Image:
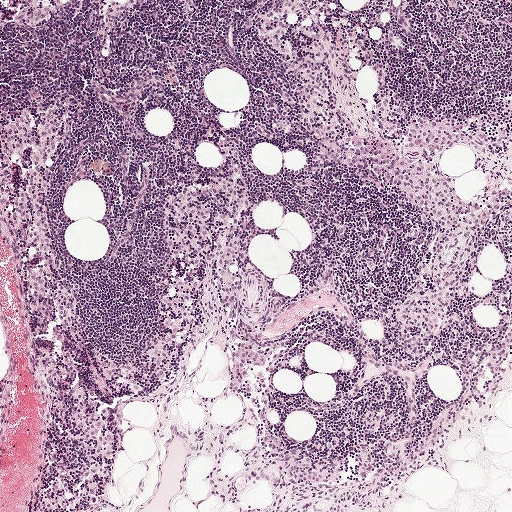
Lymph node section stained with H&E, from a whole-slide image of a breast-cancer sentinel node. Magnification about 5×, about 1 mm across the frame.
Question:
Is there metastatic carcinoma in this field?
Answer:
No: no metastatic tumour is outlined anywhere in this field.